Question: 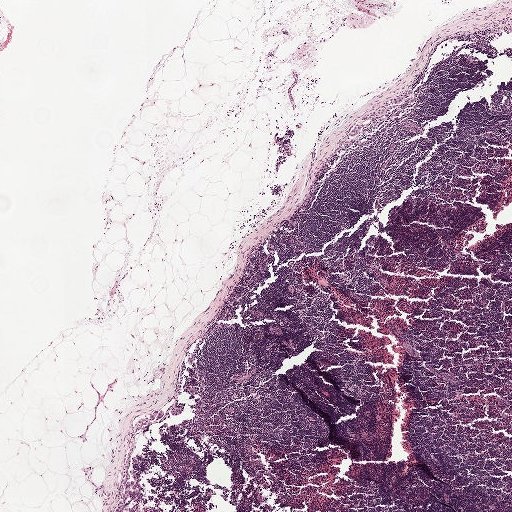
At roughly what magnification is this field shown?

Choices:
 (A) about 10×
 (B) about 5×
 (C) about 40×
 (D) about 2.5×
 (E) about 20×

Answer: (D) about 2.5×
Lymph node section stained with H&E, from a whole-slide image of a breast-cancer sentinel node. Magnification about 2.5×, about 2.0 mm across the frame.
Outlines of four tumour regions, largest first (closed clockwise paths, crop pixels): region 1: (126, 469), (130, 475), (130, 479), (135, 484), (135, 488), (134, 489), (135, 493), (132, 496), (127, 498), (124, 504), (123, 510), (124, 511), (114, 511), (115, 504), (119, 495), (123, 489), (123, 483); region 2: (411, 90), (414, 92), (414, 94), (411, 96), (405, 96), (404, 98), (405, 99), (407, 99), (414, 98), (415, 99), (415, 102), (413, 104), (410, 104), (403, 101), (399, 104), (396, 104), (392, 103), (392, 98); region 3: (363, 123), (364, 125), (357, 135), (351, 137), (347, 136), (347, 134), (349, 132), (356, 125); region 4: (158, 410), (158, 412), (159, 410), (162, 410), (163, 412), (163, 416), (159, 419), (156, 420), (155, 420), (154, 418), (157, 414), (152, 419), (151, 419), (149, 418), (148, 417), (150, 414).
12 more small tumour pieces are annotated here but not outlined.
Under 5% of the image area is annotated as tumour.